Lymph node section stained with H&E, from a whole-slide image of a breast-cancer sentinel node. Magnification about 2.5×, about 2.0 mm across the frame.
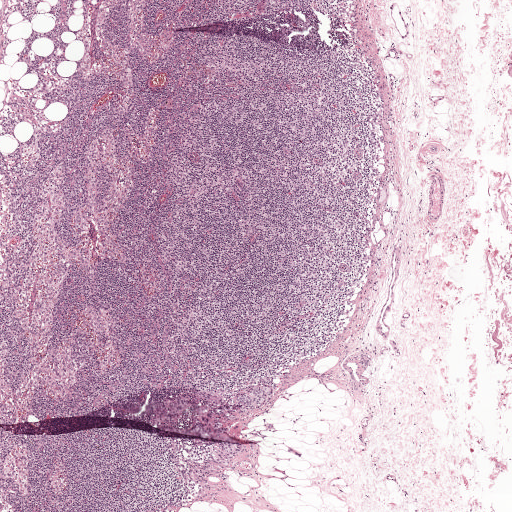
Question: Outline the metastatic carcinoma in this image, as closed paths of (x, y) pixel coordinates.
Answer: Outlines of three tumour regions, largest first (closed clockwise paths, crop pixels): region 1: (224, 388), (223, 402), (215, 404), (206, 400), (197, 401), (186, 407), (175, 427), (153, 426), (148, 422), (150, 411), (158, 404), (187, 392); region 2: (258, 385), (270, 387), (269, 400), (265, 405), (244, 418), (229, 421), (224, 419), (222, 413), (225, 406), (238, 391); region 3: (225, 441), (256, 446), (255, 453), (247, 451), (228, 469), (216, 466), (208, 458).
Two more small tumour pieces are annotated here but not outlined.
Under 5% of the image area is annotated as tumour.